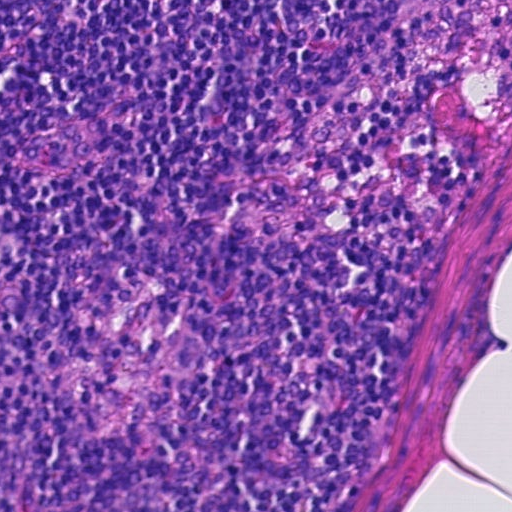
A 0.23-mm field of an H&E-stained sentinel lymph node from a breast-cancer patient (whole-slide image), shown at about 20×.
Question: Is there metastatic carcinoma in this field?
Answer: No, this field holds no outlined metastasis.